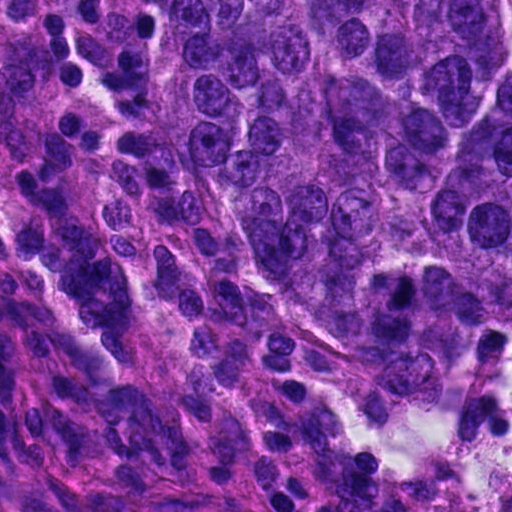
This is a crop of a whole-slide image: an H&E-stained breast-cancer sentinel lymph node section at roughly 40× magnification (the crop spans about 0.12 mm).
Metastatic tumour outline, simplified to 10 points and listed clockwise in crop pixels (x, y): (160, 0), (500, 0), (511, 58), (511, 338), (474, 354), (437, 401), (381, 421), (331, 389), (225, 245), (161, 115).
The annotated tumour makes up about 45% of the crop.